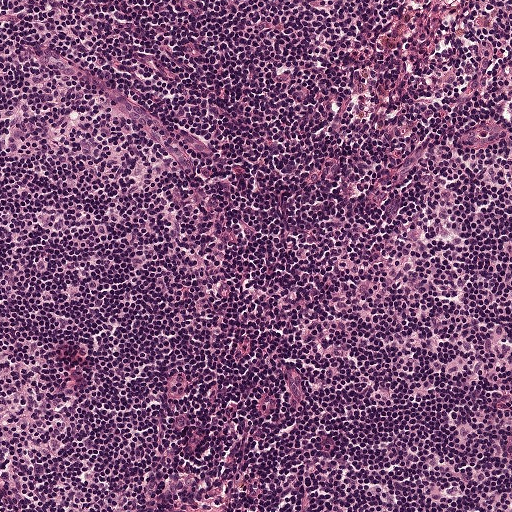
Lymph node section stained with H&E, from a whole-slide image of a breast-cancer sentinel node. Magnification about 10×, about 0.5 mm across the frame.
Question: Is any metastatic breast cancer visible in this crop?
Answer: No, this field holds no outlined metastasis.